Question: 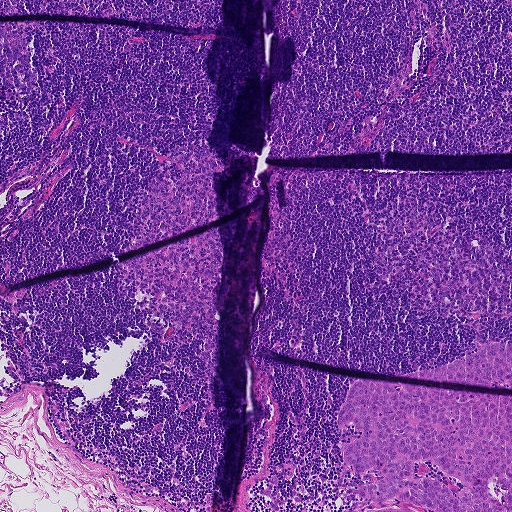
A 0.93-mm field of an H&E-stained sentinel lymph node from a breast-cancer patient (whole-slide image), shown at about 5×.
Estimate the proportion of this field that is metastatic tumour.

Choices:
 (A) about 25% to 45%
 (B) about 5% or less
 (C) about 10% to 20%
 (D) about 50% or more
 (E) none: no tumour is outlined

Answer: (C) about 10% to 20%
Boundaries of two metastatic tumour regions, simplified and listed clockwise, largest first: region 1: (366, 379), (511, 399), (511, 511), (434, 511), (401, 502), (377, 503), (356, 490), (378, 479), (381, 472), (357, 471), (344, 460), (347, 444), (364, 432), (352, 423), (337, 423), (352, 384); region 2: (494, 342), (511, 344), (511, 385), (429, 380), (406, 375), (448, 363).
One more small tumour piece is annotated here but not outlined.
About 10% of the field is tumour.